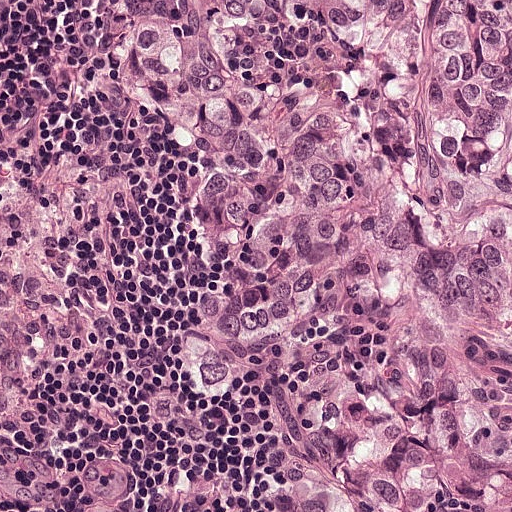
H&E-stained section of a sentinel lymph node (breast cancer), from a whole-slide image, viewed at about 20×: the field is about 0.25 mm across.
Question: Describe where the metastatic carcinoma lies in this crop.
Answer: One metastatic tumour region; its boundary, reduced to 17 corners and listed clockwise: (120, 0), (511, 0), (511, 511), (280, 511), (269, 446), (246, 413), (204, 405), (191, 321), (202, 238), (174, 162), (144, 189), (118, 313), (85, 389), (44, 464), (14, 492), (0, 485), (0, 189).
About 80% of this field is tumour.